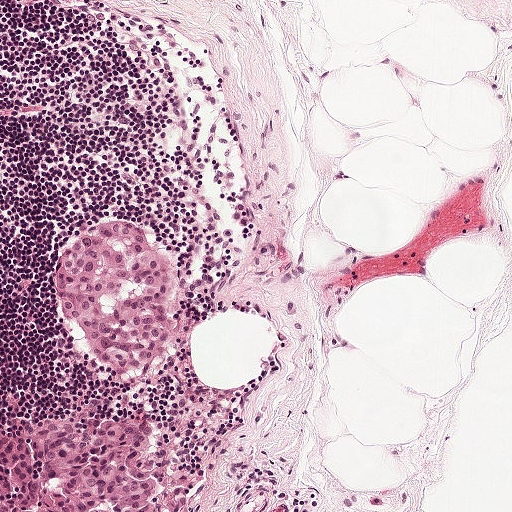
Lymph node section stained with H&E, from a whole-slide image of a breast-cancer sentinel node. Magnification about 10×, about 0.5 mm across the frame.
Two metastatic tumour regions, each outlined as a closed clockwise path in crop pixels (x, y), largest first: region 1: (107, 220), (120, 223), (154, 238), (166, 258), (179, 288), (179, 304), (162, 359), (152, 370), (132, 376), (104, 373), (68, 330), (55, 300), (53, 269), (66, 242); region 2: (70, 414), (118, 415), (138, 431), (183, 511), (0, 511), (0, 445), (4, 438), (52, 421), (48, 419).
About 10% of the image area is annotated as tumour.